Image:
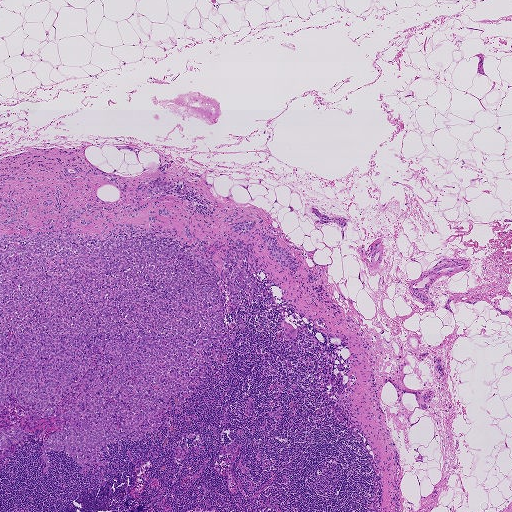
H&E-stained section of a sentinel lymph node (breast cancer), from a whole-slide image, viewed at about 2.5×: the field is about 1.9 mm across.
Question:
Which parts of this field are metastatic tumour?
Answer:
Boundaries of two metastatic tumour regions, simplified and listed clockwise, largest first: region 1: (0, 173), (115, 218), (173, 182), (119, 221), (138, 224), (165, 207), (200, 241), (256, 220), (260, 296), (224, 313), (245, 328), (228, 358), (157, 433), (106, 446), (110, 472), (62, 450), (44, 474), (45, 425), (0, 462), (0, 428), (30, 413), (2, 408); region 2: (261, 234), (277, 237), (280, 246), (291, 252), (291, 256), (297, 261), (298, 270), (297, 272), (290, 272), (272, 258), (268, 253), (268, 246), (260, 237).
Tumour covers about 20% of the frame.